Image:
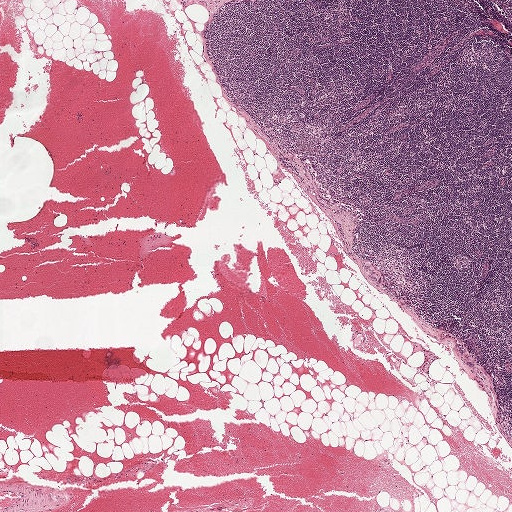
Lymph node section stained with H&E, from a whole-slide image of a breast-cancer sentinel node. Magnification about 2.5×, about 2.0 mm across the frame.
Question:
Where is the metastatic tumour in this field?
Answer:
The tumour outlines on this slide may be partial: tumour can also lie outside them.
Tumour region outline (a closed clockwise path, crop pixels): (365, 261), (371, 261), (380, 272), (381, 281), (380, 285), (375, 285), (366, 279), (362, 268).
The annotated tumour makes up under 5% of the crop.